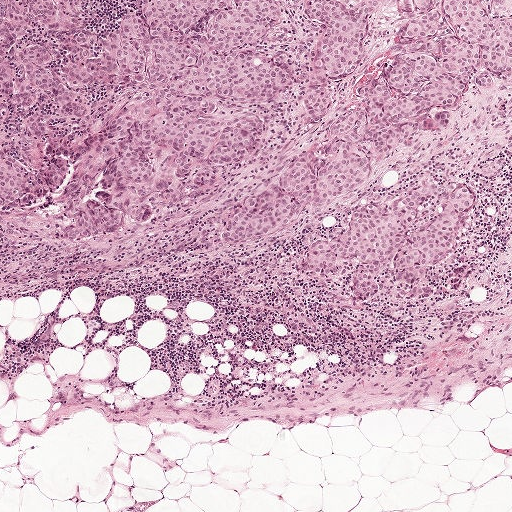
Lymph node section stained with H&E, from a whole-slide image of a breast-cancer sentinel node. Magnification about 5×, about 1 mm across the frame.
Metastatic tumour is annotated in this field.
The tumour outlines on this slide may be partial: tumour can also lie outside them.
Boundaries of two metastatic tumour regions, simplified and listed clockwise, largest first: region 1: (490, 0), (487, 12), (511, 19), (511, 73), (484, 92), (468, 90), (438, 133), (398, 141), (348, 200), (310, 211), (255, 244), (227, 248), (219, 229), (255, 193), (286, 187), (293, 169), (328, 143), (334, 116), (356, 105), (360, 84), (390, 65), (408, 22), (404, 1); region 2: (0, 0), (88, 0), (92, 6), (93, 22), (88, 34), (80, 42), (68, 44), (55, 30), (47, 28), (36, 42), (0, 43).
About 10% of the image area is annotated as tumour.